Question: 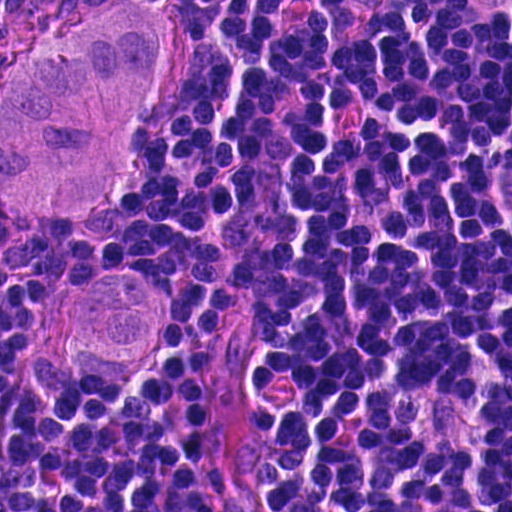
Which magnification is this H&E lymph node field most likely shown at?

Choices:
 (A) about 10×
 (B) about 40×
 (C) about 2.5×
 (D) about 20×
 (E) about 5×

Answer: (B) about 40×
Lymph node section stained with H&E, from a whole-slide image of a breast-cancer sentinel node. Magnification about 40×, about 0.12 mm across the frame.
Metastatic tumour is annotated in this field.
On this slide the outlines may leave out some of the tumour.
Tumour region outline (a closed clockwise path, crop pixels): (113, 14), (177, 31), (166, 99), (134, 127), (121, 194), (56, 214), (0, 210), (0, 83), (48, 41).
About 10% of the image area is annotated as tumour.